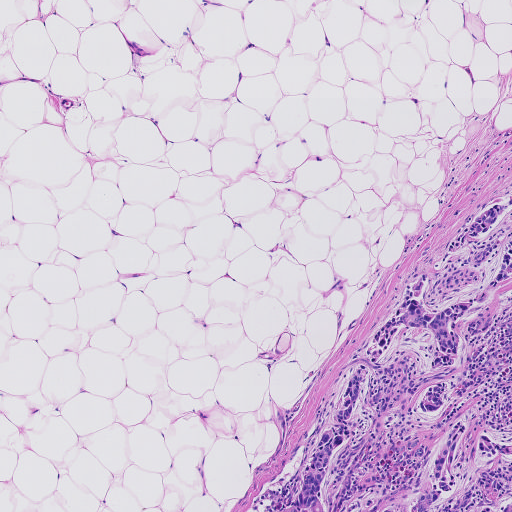
This is a crop of a whole-slide image: an H&E-stained breast-cancer sentinel lymph node section at roughly 5× magnification (the crop spans about 0.93 mm).
Tumour region outline (a closed clockwise path, crop pixels): (511, 190), (511, 511), (277, 511), (291, 501), (337, 397), (409, 282), (430, 269), (468, 216).
About 15% of the image area is annotated as tumour.